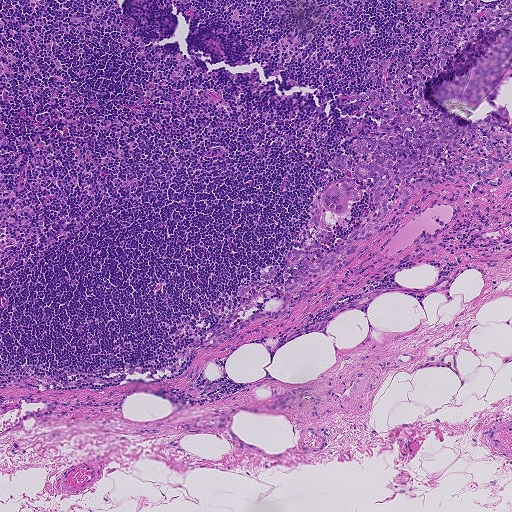
This is a crop of a whole-slide image: an H&E-stained breast-cancer sentinel lymph node section at roughly 5× magnification (the crop spans about 0.93 mm).
One metastatic tumour region; its boundary, reduced to 34 corners and listed clockwise: (405, 0), (511, 0), (511, 27), (469, 42), (423, 92), (458, 126), (511, 122), (509, 179), (472, 193), (458, 180), (420, 190), (281, 317), (203, 345), (235, 324), (254, 294), (235, 286), (263, 280), (270, 263), (284, 274), (280, 259), (301, 249), (312, 199), (352, 171), (328, 168), (328, 159), (356, 156), (345, 124), (365, 102), (335, 94), (368, 91), (375, 58), (394, 75), (395, 63), (430, 44).
About 10% of this field is tumour.